This is a crop of a whole-slide image: an H&E-stained breast-cancer sentinel lymph node section at roughly 2.5× magnification (the crop spans about 1.9 mm).
Question: 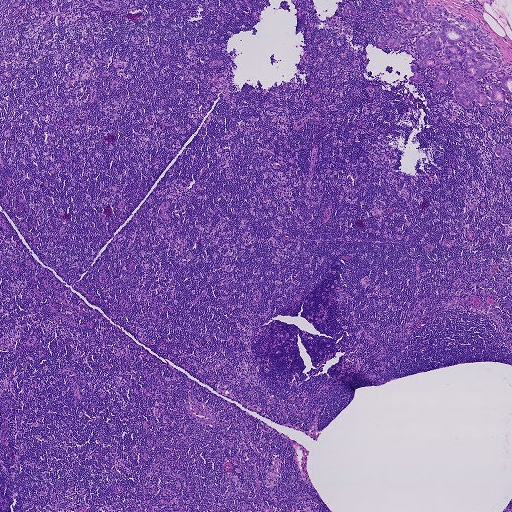
About how much of this crop is taken up by metastatic carcinoma?

Choices:
 (A) none: no tumour is outlined
 (B) about 50% or more
 (C) about 10% to 20%
 (D) about 25% to 45%
 (E) about 5% or less

Answer: (E) about 5% or less
Boundaries of four metastatic tumour regions, simplified and listed clockwise, largest first: region 1: (423, 0), (442, 7), (458, 21), (470, 20), (490, 36), (498, 56), (469, 40), (496, 64), (494, 72), (477, 80), (486, 94), (486, 105), (474, 99), (471, 109), (461, 105), (454, 98), (456, 86), (449, 78), (447, 91), (436, 93), (432, 88), (436, 67), (417, 66), (422, 81), (410, 80), (414, 74), (410, 64), (415, 66), (421, 59), (414, 51), (416, 36), (396, 51), (375, 44), (382, 36), (391, 37), (384, 23), (391, 21), (386, 12), (394, 8), (391, 1); region 2: (497, 72), (500, 72), (504, 72), (505, 74), (511, 76), (511, 96), (504, 92), (505, 103), (504, 106), (504, 114), (501, 115), (497, 115), (495, 111), (492, 110), (491, 106), (494, 104), (498, 104), (492, 103), (490, 96), (492, 88), (490, 83), (492, 82), (495, 85), (498, 86), (498, 84), (500, 81), (496, 77), (494, 74); region 3: (511, 142), (511, 149), (510, 147), (508, 148), (510, 154), (508, 157), (505, 159), (502, 159), (495, 154), (494, 151), (494, 147), (500, 144), (506, 146), (510, 145); region 4: (347, 3), (355, 8), (356, 12), (356, 16), (352, 16), (349, 14), (344, 16), (342, 12), (342, 8).
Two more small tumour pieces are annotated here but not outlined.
About 5% of the field is tumour.